Lymph node section stained with H&E, from a whole-slide image of a breast-cancer sentinel node. Magnification about 2.5×, about 2.0 mm across the frame.
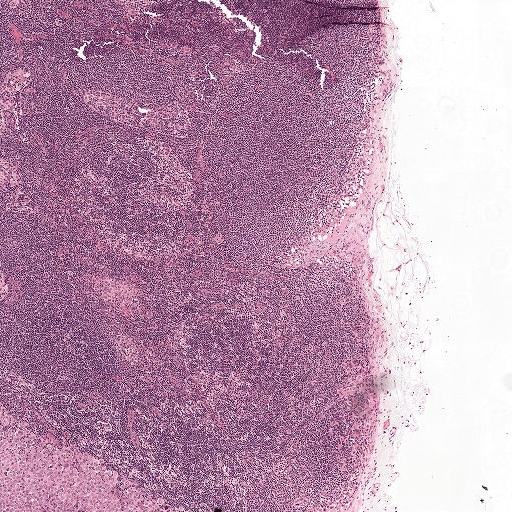
Question: Outline the metastatic carcinoma in this image, as closed paths of (x, y) pixel coordinates.
Answer: Boundaries of two metastatic tumour regions, simplified and listed clockwise, largest first: region 1: (0, 389), (37, 418), (63, 449), (111, 468), (187, 511), (0, 511); region 2: (358, 322), (372, 339), (380, 384), (380, 404), (377, 445), (357, 511), (291, 511), (299, 502), (328, 496), (339, 479), (338, 453), (347, 433), (347, 421), (333, 392), (333, 382), (338, 369), (354, 348).
The annotated tumour makes up about 5% of the crop.